Image:
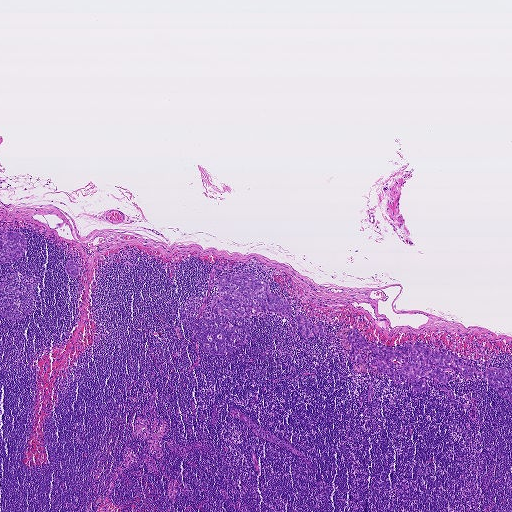
H&E-stained section of a sentinel lymph node (breast cancer), from a whole-slide image, viewed at about 2.5×: the field is about 1.9 mm across.
Question:
Does this lymph node field contain metastatic tumour?
Answer:
Yes.
Outlines of four tumour regions, largest first (closed clockwise paths, crop pixels): region 1: (353, 327), (373, 346), (376, 341), (394, 348), (407, 343), (412, 347), (417, 342), (433, 350), (444, 348), (466, 362), (469, 359), (468, 366), (480, 371), (485, 371), (493, 367), (511, 370), (511, 402), (490, 386), (487, 378), (465, 376), (450, 369), (444, 370), (454, 379), (442, 382), (431, 377), (426, 380), (426, 391), (416, 395), (412, 385), (416, 375), (394, 382), (371, 364), (370, 351), (358, 348), (360, 363), (349, 354), (351, 344), (347, 336), (353, 333); region 2: (246, 273), (265, 282), (270, 293), (286, 300), (291, 315), (302, 315), (313, 325), (321, 322), (327, 330), (323, 337), (305, 337), (290, 315), (284, 318), (255, 310), (245, 316), (230, 317), (210, 306), (221, 276); region 3: (0, 230), (21, 232), (27, 241), (24, 253), (14, 262), (1, 263); region 4: (67, 260), (72, 260), (76, 262), (79, 268), (79, 270), (77, 274), (68, 275), (66, 272), (64, 266).
About 5% of this field is tumour.